Image:
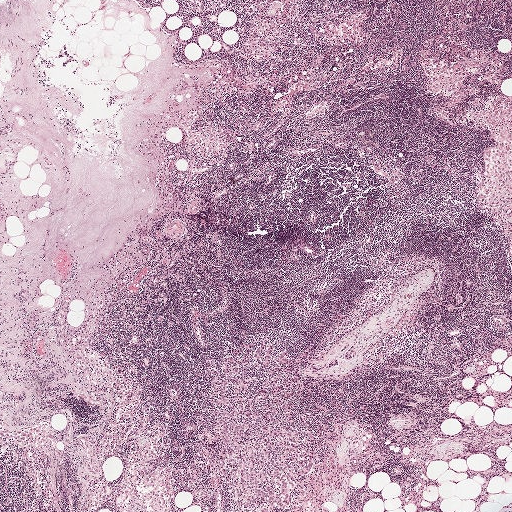
H&E-stained section of a sentinel lymph node (breast cancer), from a whole-slide image, viewed at about 2.5×: the field is about 2.0 mm across.
Question:
Show where the tumour is in this image.
Answer:
Tumour region outline (a closed clockwise path, crop pixels): (260, 343), (276, 346), (276, 361), (280, 352), (290, 349), (287, 357), (302, 359), (304, 392), (293, 419), (309, 457), (314, 453), (309, 472), (297, 476), (290, 506), (282, 507), (279, 501), (273, 511), (244, 511), (206, 459), (220, 448), (207, 370), (224, 377), (226, 357), (254, 356).
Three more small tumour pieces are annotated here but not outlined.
Tumour covers about 5% of the frame.